Image:
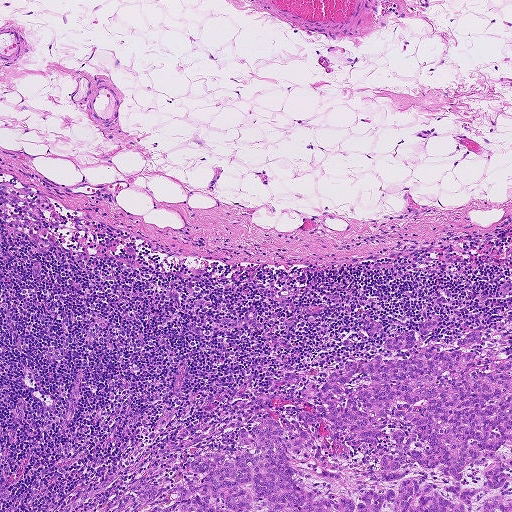
This is a crop of a whole-slide image: an H&E-stained breast-cancer sentinel lymph node section at roughly 5× magnification (the crop spans about 0.93 mm).
Question:
Describe where the metastatic carcinoma lies in this crop.
Answer:
Two metastatic tumour regions, each outlined as a closed clockwise path in crop pixels (x, y), largest first: region 1: (442, 317), (429, 345), (496, 330), (481, 356), (510, 356), (511, 511), (179, 511), (178, 489), (198, 479), (189, 460), (238, 453), (238, 427), (314, 411), (314, 390), (284, 373), (317, 384), (348, 359), (409, 358), (380, 349), (364, 318), (389, 337); region 2: (151, 481), (156, 486), (153, 508), (155, 511), (139, 511), (138, 496), (143, 482).
The annotated tumour makes up about 15% of the crop.